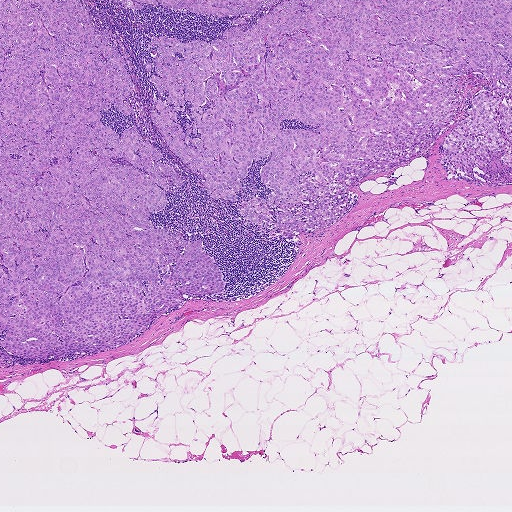
Lymph node section stained with H&E, from a whole-slide image of a breast-cancer sentinel node. Magnification about 2.5×, about 1.9 mm across the frame.
Question: Which parts of this field are metastatic tumour? Answer with the outline of each region, in pixels.
Answer: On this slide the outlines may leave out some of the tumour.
Outlines of three tumour regions, largest first (closed clockwise paths, crop pixels): region 1: (283, 0), (511, 0), (511, 167), (447, 179), (444, 140), (489, 84), (464, 75), (436, 140), (351, 186), (336, 223), (270, 234), (238, 210), (274, 193), (270, 154), (212, 199), (151, 117), (154, 99), (174, 107), (147, 46), (246, 30); region 2: (0, 0), (79, 0), (125, 57), (134, 88), (123, 101), (133, 113), (114, 101), (100, 110), (103, 125), (120, 140), (135, 127), (162, 154), (152, 160), (184, 180), (157, 185), (167, 202), (148, 220), (202, 241), (223, 292), (185, 293), (132, 339), (98, 352), (34, 359), (1, 346); region 3: (0, 349), (10, 355), (13, 360), (13, 363), (8, 366), (0, 366).
About 45% of the image area is annotated as tumour.